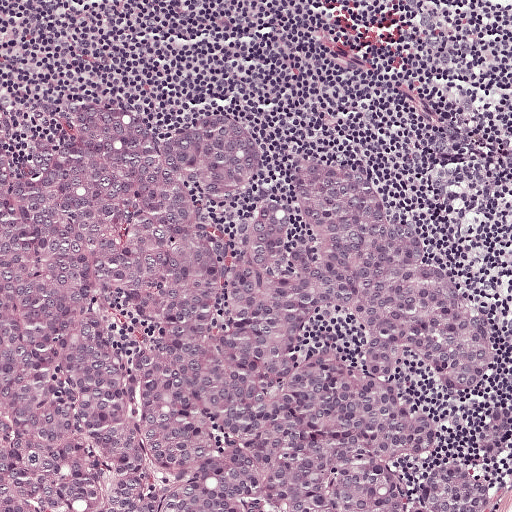
A 0.5-mm field of an H&E-stained sentinel lymph node from a breast-cancer patient (whole-slide image), shown at about 10×.
Outlines of two tumour regions, largest first (closed clockwise paths, crop pixels): region 1: (69, 100), (159, 139), (220, 113), (257, 187), (196, 195), (234, 233), (283, 200), (290, 244), (288, 162), (368, 175), (495, 355), (458, 388), (418, 351), (384, 384), (432, 414), (408, 510), (442, 459), (480, 463), (480, 511), (0, 511), (0, 149), (55, 145); region 2: (0, 85), (6, 89), (18, 115), (9, 142), (0, 143).
The annotated tumour makes up about 60% of the crop.